Question: 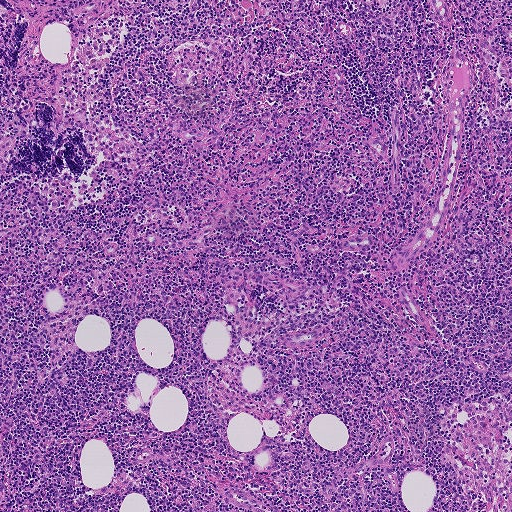
H&E-stained section of a sentinel lymph node (breast cancer), from a whole-slide image, viewed at about 5×: the field is about 0.93 mm across.
About how much of this crop is taken up by metastatic carcinoma?

Choices:
 (A) about 25% to 45%
 (B) none: no tumour is outlined
 (C) about 5% or less
 (D) about 50% or more
 (E) about 10% to 20%

Answer: (B) none: no tumour is outlined
No metastatic tumour is outlined in this field.